This is a crop of a whole-slide image: an H&E-stained breast-cancer sentinel lymph node section at roughly 2.5× magnification (the crop spans about 2.0 mm).
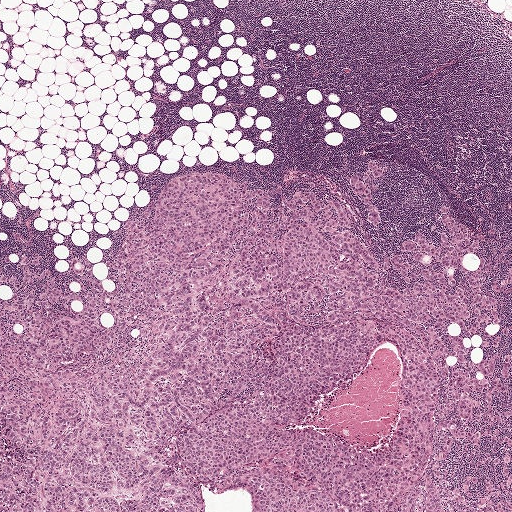
Question: Show where the tumour is in this image.
Answer: Boundaries of three metastatic tumour regions, simplified and listed clockwise, largest first: region 1: (220, 171), (288, 195), (314, 182), (378, 255), (416, 230), (438, 245), (437, 207), (446, 206), (479, 242), (484, 291), (511, 329), (511, 511), (0, 511), (0, 275), (23, 272), (22, 254), (41, 258), (34, 268), (58, 284), (76, 259), (114, 265), (122, 225), (176, 176); region 2: (368, 161), (386, 166), (387, 170), (382, 177), (373, 180), (376, 190), (372, 193), (373, 198), (382, 217), (379, 227), (375, 227), (367, 221), (367, 211), (364, 203), (353, 195), (347, 179), (352, 174), (366, 172), (368, 171); region 3: (511, 269), (511, 291), (509, 291), (501, 291), (496, 289), (494, 288), (494, 286), (496, 282), (502, 280), (506, 279), (509, 276), (510, 271).
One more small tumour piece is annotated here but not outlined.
About 55% of this field is tumour.